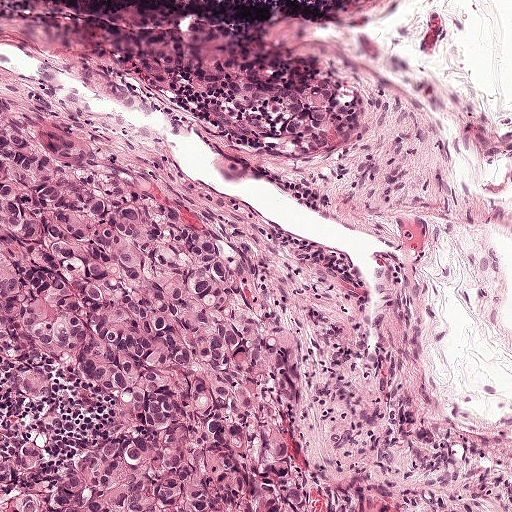
A 0.5-mm field of an H&E-stained sentinel lymph node from a breast-cancer patient (whole-slide image), shown at about 10×.
Two metastatic tumour regions, each outlined as a closed clockwise path in crop pixels (x, y), largest first: region 1: (0, 113), (108, 153), (246, 248), (306, 378), (309, 418), (403, 481), (432, 511), (0, 511); region 2: (133, 72), (193, 92), (257, 92), (294, 87), (348, 87), (358, 98), (361, 124), (319, 146), (256, 150), (195, 118).
About 45% of the image area is annotated as tumour.